Question: 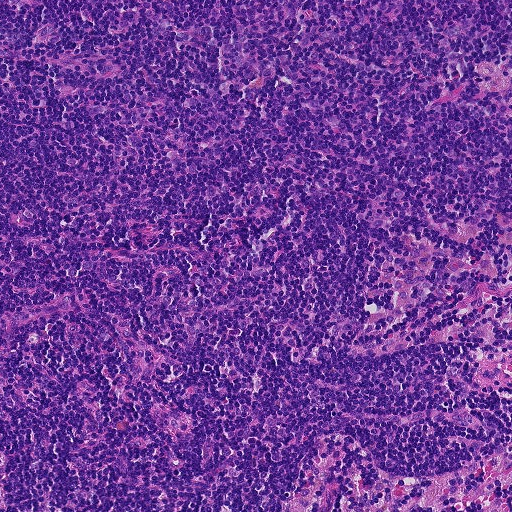
Which magnification is this H&E lymph node field most likely shown at?

Choices:
 (A) about 10×
 (B) about 2.5×
 (C) about 20×
 (D) about 40×
 (E) about 5×

Answer: (A) about 10×
H&E-stained section of a sentinel lymph node (breast cancer), from a whole-slide image, viewed at about 10×: the field is about 0.46 mm across.